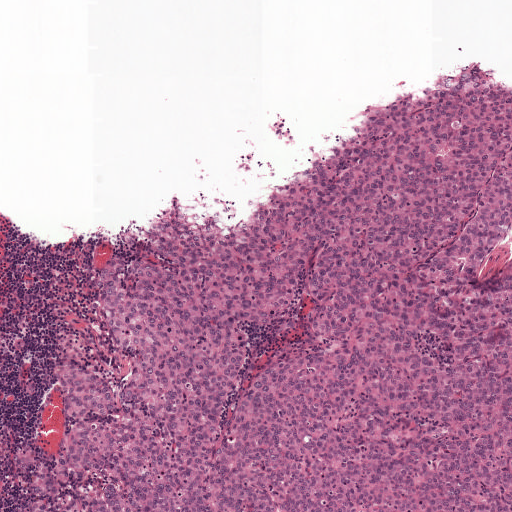
This is a crop of a whole-slide image: an H&E-stained breast-cancer sentinel lymph node section at roughly 5× magnification (the crop spans about 1 mm).
One metastatic tumour region; its boundary, reduced to 17 corners and listed clockwise: (456, 64), (511, 72), (511, 511), (16, 511), (16, 442), (40, 441), (54, 461), (58, 357), (124, 374), (92, 294), (124, 225), (181, 190), (228, 185), (244, 142), (291, 118), (324, 146), (373, 96).
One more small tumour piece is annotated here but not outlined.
About 65% of this field is tumour.